Image:
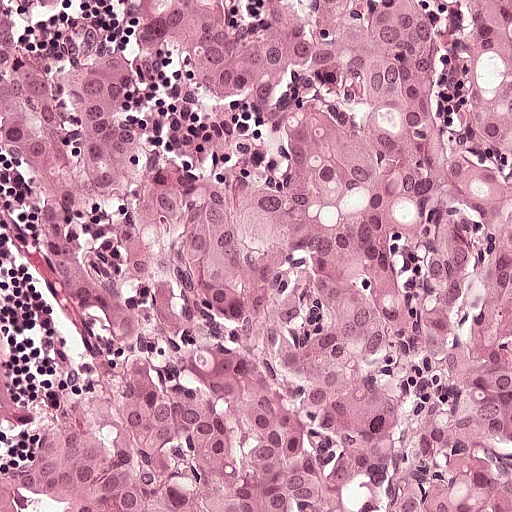
This is a crop of a whole-slide image: an H&E-stained breast-cancer sentinel lymph node section at roughly 20× magnification (the crop spans about 0.25 mm).
Question:
Which parts of this field are metastatic tumour? Answer with the outline of each region, in pixels.
Answer:
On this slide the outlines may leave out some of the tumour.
Metastatic tumour outline, simplified to 13 points and listed clockwise in crop pixels (x, y): (0, 0), (511, 0), (511, 511), (0, 511), (0, 295), (38, 334), (28, 390), (38, 406), (56, 398), (73, 348), (56, 284), (6, 246), (1, 253).
Over 95% of the image area is annotated as tumour.